H&E-stained section of a sentinel lymph node (breast cancer), from a whole-slide image, viewed at about 20×: the field is about 0.23 mm across.
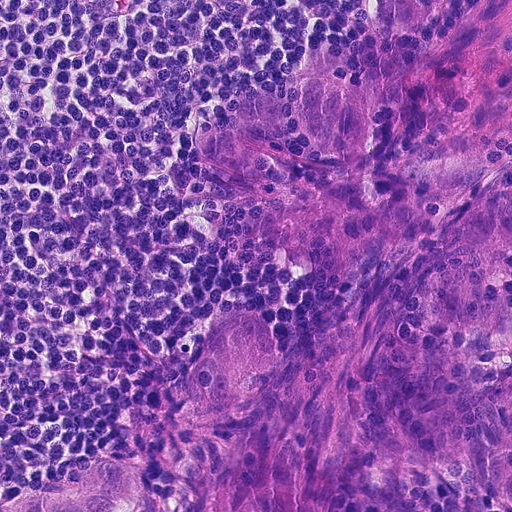
Boundaries of two metastatic tumour regions, simplified and listed clockwise, largest first: region 1: (511, 0), (511, 128), (410, 173), (437, 189), (430, 244), (511, 183), (502, 322), (444, 334), (429, 357), (468, 394), (511, 379), (511, 495), (380, 448), (354, 454), (356, 482), (400, 511), (0, 511), (99, 456), (148, 472), (224, 434), (178, 413), (234, 304), (260, 309), (289, 356), (376, 252), (328, 270), (274, 254), (256, 234), (290, 196), (206, 160), (193, 136), (262, 88), (284, 104), (284, 158), (342, 163), (306, 132), (292, 80), (400, 60), (466, 8); region 2: (366, 0), (456, 0), (434, 22), (410, 36), (382, 41), (362, 24).
About 45% of this field is tumour.